A 0.23-mm field of an H&E-stained sentinel lymph node from a breast-cancer patient (whole-slide image), shown at about 20×.
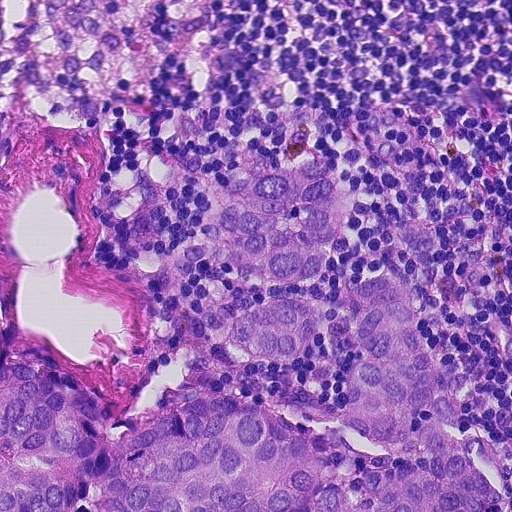
One metastatic tumour region; its boundary, reduced to 24 corners and listed clockwise: (310, 158), (351, 172), (350, 218), (284, 295), (328, 302), (362, 276), (406, 276), (440, 354), (440, 398), (486, 470), (489, 511), (0, 511), (0, 305), (122, 412), (196, 386), (324, 422), (354, 342), (312, 340), (276, 364), (234, 354), (234, 270), (196, 253), (198, 210), (228, 179).
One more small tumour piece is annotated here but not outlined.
About 35% of the image area is annotated as tumour.